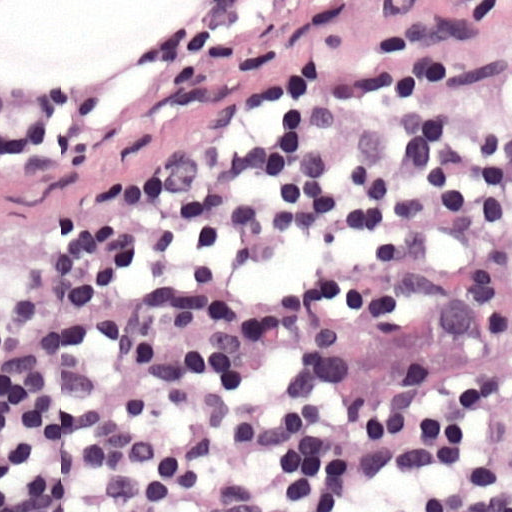
This is a crop of a whole-slide image: an H&E-stained breast-cancer sentinel lymph node section at roughly 40× magnification (the crop spans about 0.12 mm).
Question: Describe where the metastatic carcinoma lies in this crop.
Answer: One metastatic tumour region; its boundary, reduced to 6 corners and listed clockwise: (485, 294), (497, 328), (454, 373), (367, 390), (349, 347), (438, 295).
Tumour covers about 5% of the frame.